This is a crop of a whole-slide image: an H&E-stained breast-cancer sentinel lymph node section at roughly 10× magnification (the crop spans about 0.46 mm).
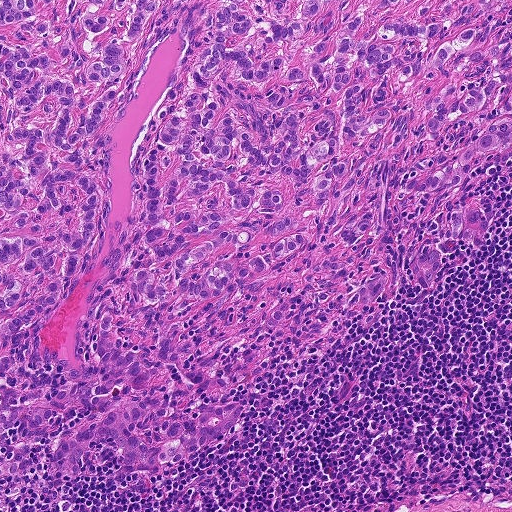
Question: Is any metastatic breast cancer visible in this crop?
Answer: Yes.
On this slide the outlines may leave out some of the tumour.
The outlined metastatic tumour's edge, as a closed clockwise path of 24 points: (0, 0), (511, 0), (511, 150), (478, 162), (463, 189), (485, 210), (486, 239), (445, 257), (426, 292), (398, 254), (376, 306), (296, 345), (253, 337), (196, 357), (216, 398), (250, 402), (185, 462), (126, 472), (112, 445), (97, 444), (77, 480), (61, 479), (61, 436), (6, 480).
About 70% of the image area is annotated as tumour.